Image:
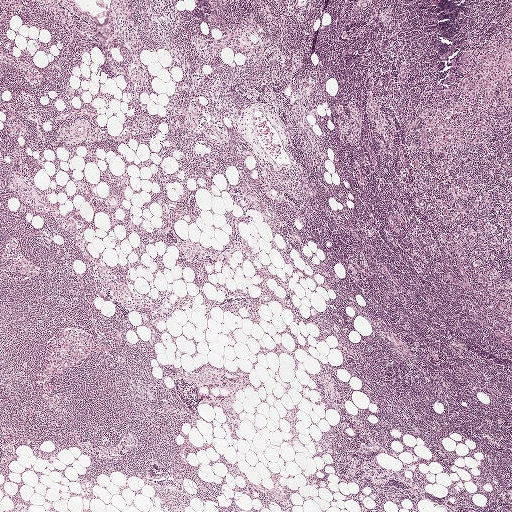
This is a crop of a whole-slide image: an H&E-stained breast-cancer sentinel lymph node section at roughly 2.5× magnification (the crop spans about 2.0 mm).
Question:
Which parts of this field are metastatic tumour? Answer with the outline of each region, in pixels.
Answer:
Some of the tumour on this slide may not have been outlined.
The outlined metastatic tumour's edge, as a closed clockwise path of 16 points: (511, 0), (511, 303), (481, 300), (472, 286), (464, 250), (435, 238), (430, 220), (438, 214), (417, 189), (416, 162), (405, 156), (401, 125), (427, 102), (451, 61), (463, 62), (480, 49).
The annotated tumour makes up about 10% of the crop.